Image:
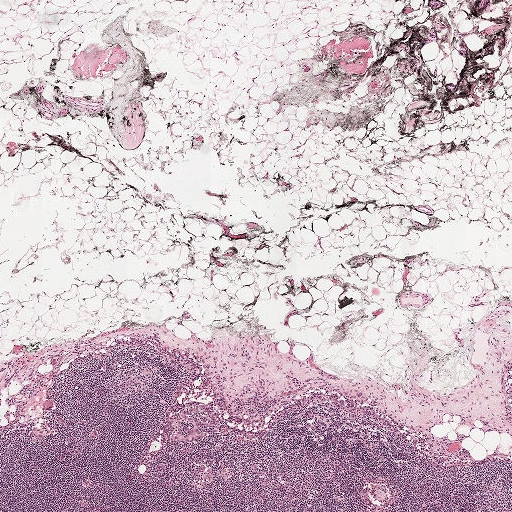
Lymph node section stained with H&E, from a whole-slide image of a breast-cancer sentinel node. Magnification about 2.5×, about 2.0 mm across the frame.
Question:
Describe where the metastatic carcinoma lies in this crop.
Answer:
Tumour region outline (a closed clockwise path, crop pixels): (184, 410), (192, 410), (194, 419), (210, 424), (200, 426), (201, 430), (208, 432), (208, 434), (203, 439), (192, 441), (184, 440), (176, 441), (170, 439), (172, 430), (167, 420), (175, 414), (180, 414).
Under 5% of this field is tumour.